Image:
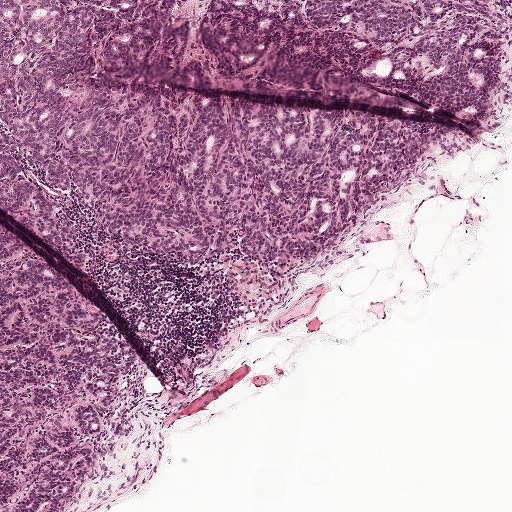
Lymph node section stained with H&E, from a whole-slide image of a breast-cancer sentinel node. Magnification about 5×, about 1 mm across the frame.
Question:
Which parts of this field are metastatic tumour?
Answer:
Two metastatic tumour regions, each outlined as a closed clockwise path in crop pixels (x, y), largest first: region 1: (0, 0), (511, 0), (477, 112), (386, 90), (160, 2), (148, 5), (138, 57), (70, 64), (76, 78), (134, 77), (438, 130), (416, 169), (298, 265), (230, 256), (223, 276), (252, 316), (188, 363), (159, 366), (125, 311), (2, 211); region 2: (0, 223), (120, 331), (144, 367), (87, 475), (58, 511), (0, 511).
Tumour covers about 50% of the frame.